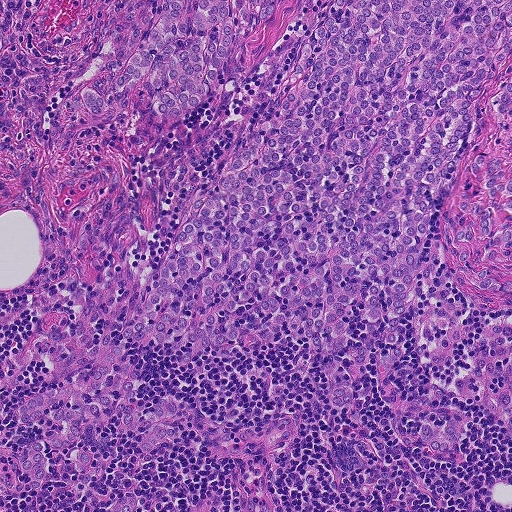
H&E-stained section of a sentinel lymph node (breast cancer), from a whole-slide image, viewed at about 10×: the field is about 0.46 mm across.
Four metastatic tumour regions, each outlined as a closed clockwise path in crop pixels (x, y), largest first: region 1: (511, 0), (511, 310), (442, 282), (467, 331), (447, 368), (419, 365), (412, 302), (394, 363), (392, 272), (379, 290), (384, 314), (359, 299), (330, 352), (285, 326), (267, 344), (252, 303), (233, 314), (239, 343), (188, 363), (179, 336), (126, 340), (135, 411), (176, 400), (180, 427), (142, 455), (116, 433), (83, 489), (43, 443), (39, 488), (5, 489), (0, 446), (53, 424), (18, 425), (17, 407), (77, 381), (75, 361), (124, 328), (324, 6); region 2: (137, 0), (284, 0), (270, 20), (238, 40), (228, 53), (243, 68), (242, 76), (237, 82), (216, 83), (198, 107), (165, 119), (153, 111), (138, 86), (131, 85), (124, 112), (96, 116), (85, 106), (82, 92), (104, 74), (104, 64), (112, 57), (111, 16); region 3: (511, 314), (511, 439), (502, 431), (486, 409), (458, 392), (455, 381), (468, 370), (470, 346), (488, 322); region 4: (446, 419), (454, 420), (460, 427), (462, 434), (462, 443), (458, 451), (451, 455), (443, 455), (433, 452), (428, 446), (420, 430), (425, 422), (438, 433), (444, 427).
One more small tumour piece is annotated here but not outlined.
The annotated tumour makes up about 50% of the crop.